Question: 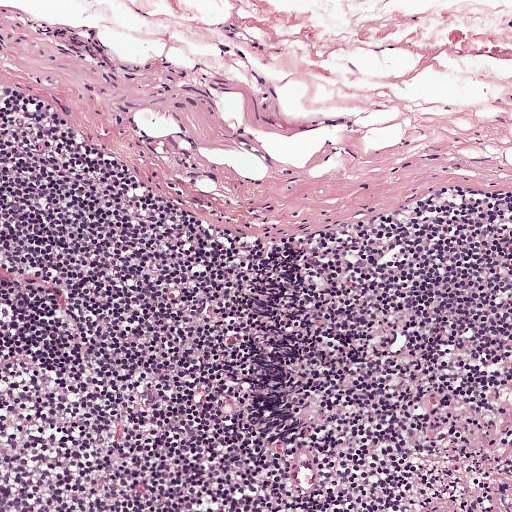
At roughly what magnification is this field shown?

Choices:
 (A) about 40×
 (B) about 20×
 (C) about 10×
 (D) about 2.5×
 (E) about 5×

Answer: (C) about 10×
Lymph node section stained with H&E, from a whole-slide image of a breast-cancer sentinel node. Magnification about 10×, about 0.5 mm across the frame.